Question: 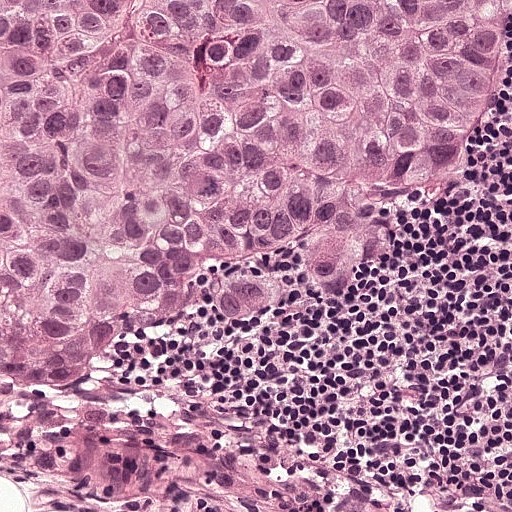
A 0.25-mm field of an H&E-stained sentinel lymph node from a breast-cancer patient (whole-slide image), shown at about 20×.
About how much of this crop is taken up by metastatic carcinoma?

Choices:
 (A) about 50% or more
 (B) about 25% to 45%
 (C) about 10% to 20%
 (D) about 5% or less
 (E) none: no tumour is outlined

Answer: (A) about 50% or more
About 65% of the field is tumour.
One metastatic tumour region; its boundary, reduced to 10 corners and listed clockwise: (0, 0), (511, 0), (511, 160), (458, 222), (401, 256), (360, 299), (292, 308), (226, 354), (180, 358), (1, 444).